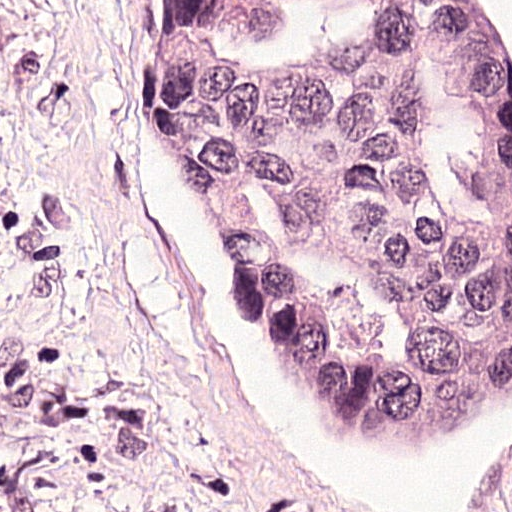
A 0.12-mm field of an H&E-stained sentinel lymph node from a breast-cancer patient (whole-slide image), shown at about 40×.
This field holds annotated metastatic tumour.
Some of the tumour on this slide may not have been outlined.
Tumour region outline (a closed clockwise path, crop pixels): (155, 0), (473, 0), (511, 70), (511, 386), (482, 413), (373, 418), (323, 404), (287, 377), (250, 322), (219, 213), (146, 127), (137, 54).
The annotated tumour makes up about 50% of the crop.